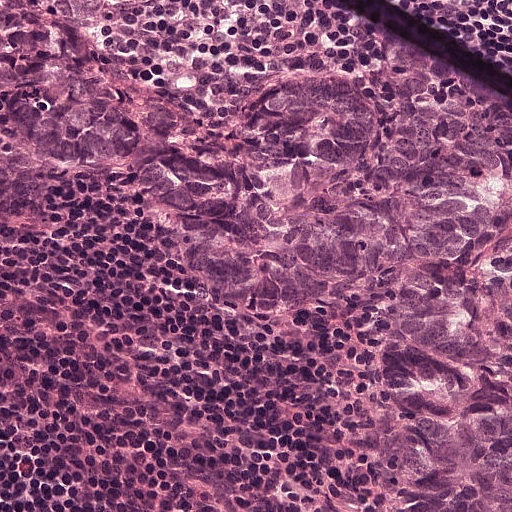
Lymph node section stained with H&E, from a whole-slide image of a breast-cancer sentinel node. Magnification about 20×, about 0.25 mm across the frame.
Two metastatic tumour regions, each outlined as a closed clockwise path in crop pixels (x, y), largest first: region 1: (0, 27), (77, 58), (107, 56), (138, 86), (178, 102), (223, 104), (272, 78), (325, 73), (511, 117), (511, 249), (492, 258), (484, 298), (486, 331), (511, 346), (511, 511), (408, 511), (373, 418), (384, 338), (364, 314), (240, 321), (210, 310), (117, 184), (0, 138); region 2: (0, 0), (117, 0), (116, 8), (114, 8), (102, 24), (72, 24), (68, 22), (54, 22), (46, 18), (38, 18), (32, 16), (32, 13), (7, 13), (0, 9).
Tumour covers about 45% of the frame.